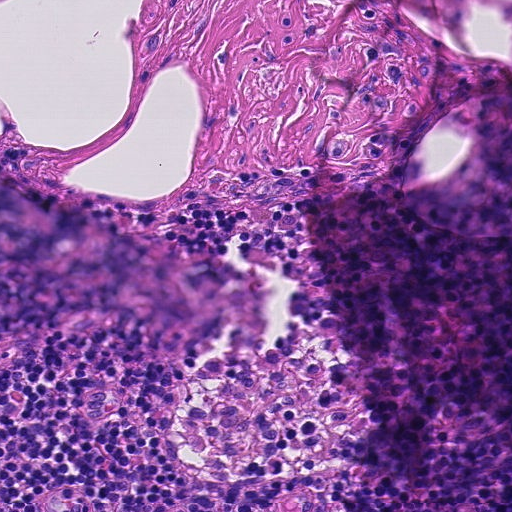
Lymph node section stained with H&E, from a whole-slide image of a breast-cancer sentinel node. Magnification about 20×, about 0.23 mm across the frame.
Question: Is any metastatic breast cancer visible in this crop?
Answer: No, this field holds no outlined metastasis.